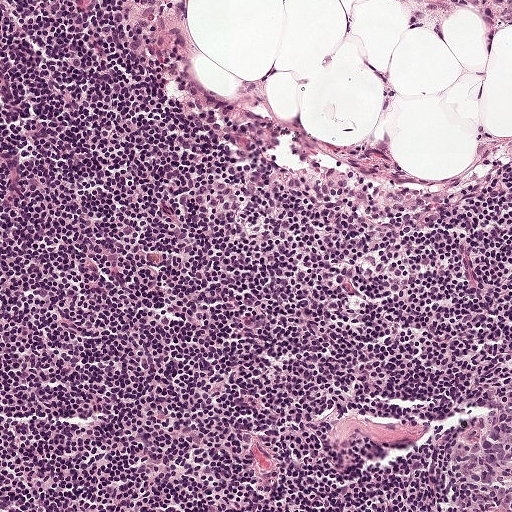
This is a crop of a whole-slide image: an H&E-stained breast-cancer sentinel lymph node section at roughly 10× magnification (the crop spans about 0.5 mm).